Question: 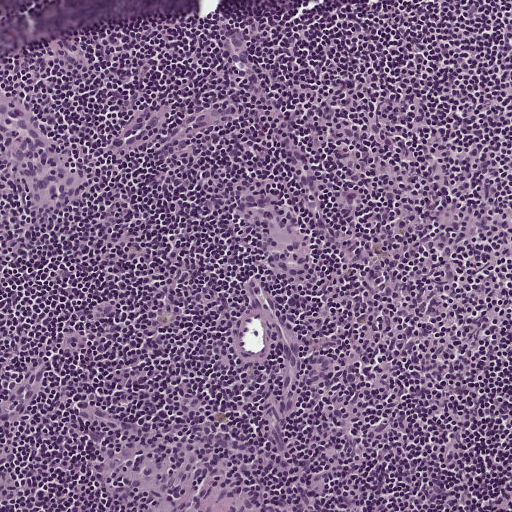
At roughly what magnification is this field shown?

Choices:
 (A) about 2.5×
 (B) about 20×
 (C) about 40×
 (D) about 5×
 (E) about 10×

Answer: (E) about 10×
Lymph node section stained with H&E, from a whole-slide image of a breast-cancer sentinel node. Magnification about 10×, about 0.5 mm across the frame.